Image:
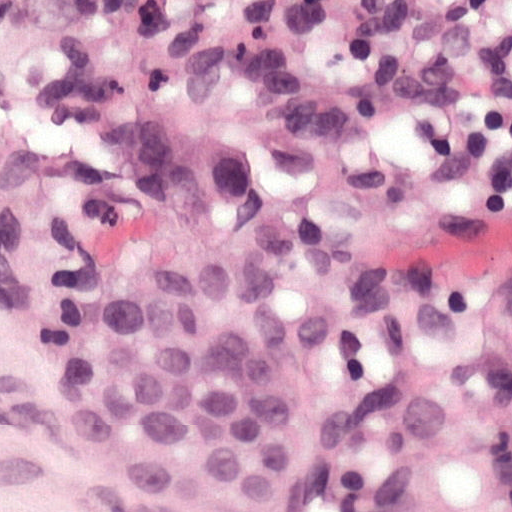
Lymph node section stained with H&E, from a whole-slide image of a breast-cancer sentinel node. Magnification about 40×, about 0.12 mm across the frame.
Question:
Where is the metastatic tumour in this field? Give each region's outline as (x, y) pixel points.
Answer:
Metastatic tumour outline, simplified to 9 points and listed clockwise in crop pixels (x, y): (229, 237), (318, 267), (364, 358), (343, 469), (300, 511), (75, 511), (41, 417), (59, 311), (130, 242).
Tumour covers about 30% of the frame.